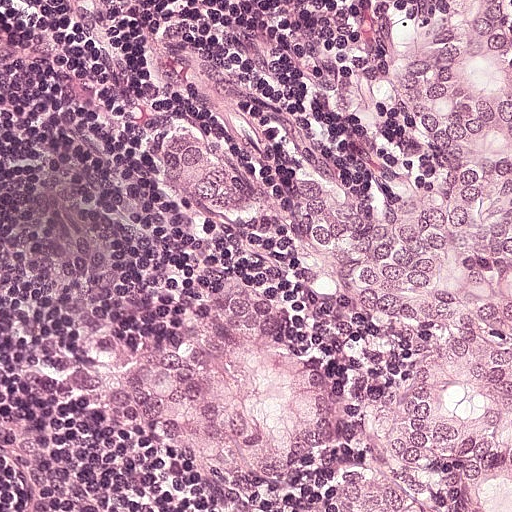
This is a crop of a whole-slide image: an H&E-stained breast-cancer sentinel lymph node section at roughly 20× magnification (the crop spans about 0.25 mm).
Metastatic tumour outline, simplified to 21 points and listed clockwise in crop pixels (x, y): (511, 0), (511, 511), (318, 511), (336, 488), (195, 476), (136, 451), (108, 383), (211, 314), (284, 338), (368, 385), (388, 367), (368, 324), (147, 176), (134, 151), (138, 124), (177, 117), (350, 212), (379, 217), (395, 196), (386, 94), (420, 4).
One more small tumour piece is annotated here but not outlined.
The annotated tumour makes up about 45% of the crop.